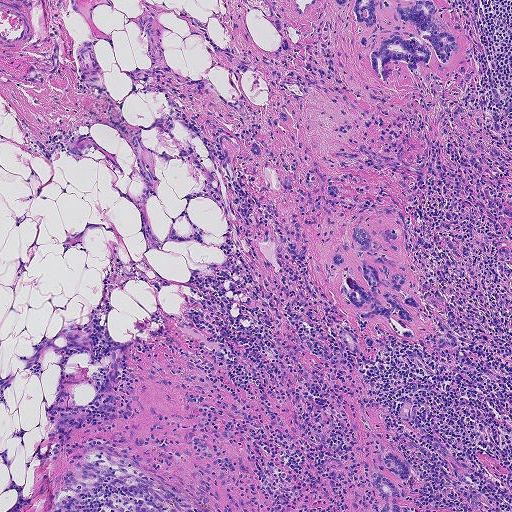
This is a crop of a whole-slide image: an H&E-stained breast-cancer sentinel lymph node section at roughly 5× magnification (the crop spans about 0.93 mm).
Outlines of the eight largest metastatic tumour regions, each a closed clockwise path in crop pixels (x, y), largest first: region 1: (378, 207), (402, 214), (403, 252), (390, 254), (406, 265), (416, 288), (410, 291), (458, 347), (410, 340), (375, 317), (367, 325), (377, 346), (366, 348), (356, 310), (339, 292), (340, 267), (330, 256), (349, 240), (356, 220); region 2: (353, 0), (431, 0), (435, 5), (435, 15), (444, 30), (455, 37), (458, 49), (447, 64), (440, 63), (432, 52), (429, 63), (422, 63), (413, 70), (407, 69), (404, 63), (392, 64), (386, 82), (374, 74), (368, 64), (358, 58), (361, 40), (368, 29), (357, 24); region 3: (388, 447), (396, 448), (402, 454), (413, 477), (413, 486), (410, 494), (403, 498), (400, 507), (401, 511), (376, 511), (379, 506), (376, 497), (370, 491), (368, 483), (369, 474), (376, 469), (381, 452); region 4: (241, 0), (266, 0), (275, 12), (276, 18), (281, 21), (283, 34), (289, 44), (289, 50), (283, 50), (280, 34), (268, 20), (260, 11), (248, 7); region 5: (93, 144), (98, 148), (84, 156), (76, 156), (69, 154), (64, 148), (70, 145); region 6: (284, 112), (288, 116), (287, 122), (280, 120), (278, 124), (273, 126), (267, 124), (267, 118), (273, 117), (278, 113); region 7: (327, 177), (330, 177), (331, 180), (339, 189), (339, 196), (334, 198), (328, 196), (327, 190); region 8: (477, 494), (481, 501), (482, 511), (470, 511), (471, 499).
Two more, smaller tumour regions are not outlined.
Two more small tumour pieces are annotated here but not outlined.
Tumour covers about 5% of the frame.